This is a crop of a whole-slide image: an H&E-stained breast-cancer sentinel lymph node section at roughly 5× magnification (the crop spans about 0.93 mm).
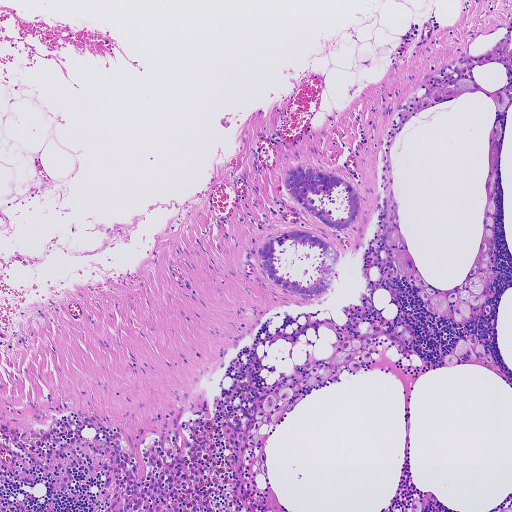
Outlines of two tumour regions, largest first (closed clockwise paths, crop pixels): region 1: (294, 231), (317, 236), (330, 244), (337, 249), (339, 257), (332, 287), (320, 298), (312, 298), (282, 290), (265, 274), (261, 267), (259, 252), (270, 241); region 2: (298, 162), (326, 174), (334, 173), (353, 187), (359, 201), (358, 216), (349, 227), (334, 229), (292, 199), (287, 193), (283, 178), (290, 164).
Tumour covers about 5% of the frame.